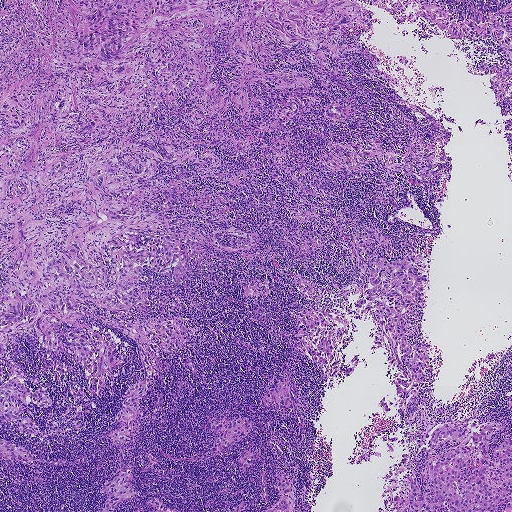
H&E-stained section of a sentinel lymph node (breast cancer), from a whole-slide image, viewed at about 2.5×: the field is about 1.9 mm across.
Question: Is there metastatic carcinoma in this field?
Answer: Yes.
The eight largest tumour regions' boundaries, simplified and listed clockwise, largest first: region 1: (70, 0), (511, 0), (497, 102), (495, 40), (356, 2), (396, 83), (348, 51), (328, 137), (363, 149), (372, 136), (403, 153), (420, 109), (450, 132), (443, 175), (307, 194), (272, 301), (232, 251), (144, 268), (139, 316), (201, 330), (133, 448), (107, 327), (114, 393), (64, 416), (81, 367), (16, 335), (39, 435), (0, 424), (0, 103), (66, 71); region 2: (370, 225), (394, 232), (392, 256), (382, 248), (377, 252), (388, 262), (406, 254), (426, 256), (426, 307), (406, 313), (414, 333), (405, 339), (432, 345), (427, 358), (435, 360), (435, 376), (400, 407), (397, 367), (386, 368), (385, 349), (372, 349), (370, 311), (359, 319), (348, 314), (353, 326), (336, 350), (337, 375), (359, 354), (354, 371), (330, 383), (317, 363), (290, 345), (298, 341), (295, 313), (313, 300), (340, 315), (356, 310), (363, 271), (350, 252), (354, 233); region 3: (448, 418), (467, 424), (474, 418), (478, 426), (499, 422), (487, 458), (499, 468), (493, 449), (511, 437), (511, 500), (499, 503), (497, 511), (394, 511), (393, 497), (406, 494), (407, 473), (420, 494), (433, 496), (421, 475), (425, 436), (435, 423), (447, 423); region 4: (214, 409), (216, 410), (218, 416), (223, 415), (228, 420), (231, 418), (241, 417), (252, 420), (253, 422), (252, 429), (246, 436), (219, 456), (211, 455), (210, 450), (217, 436), (214, 434), (215, 432), (211, 431), (210, 426), (213, 422), (212, 411); region 5: (286, 363), (298, 392), (297, 399), (302, 405), (296, 403), (302, 420), (302, 430), (296, 422), (292, 406), (290, 412), (284, 415), (274, 402), (269, 407), (264, 404), (262, 399), (267, 391), (274, 387), (277, 378), (284, 378), (283, 368); region 6: (126, 469), (132, 471), (134, 476), (130, 487), (139, 494), (120, 502), (113, 511), (98, 511), (111, 494), (102, 495), (99, 492), (104, 482), (113, 480), (120, 470); region 7: (279, 469), (288, 480), (291, 488), (291, 490), (287, 495), (290, 506), (290, 511), (265, 511), (280, 499), (282, 497), (283, 495), (276, 489), (274, 483), (278, 476), (278, 473), (277, 470); region 8: (0, 439), (21, 447), (35, 455), (35, 458), (16, 461), (1, 458).
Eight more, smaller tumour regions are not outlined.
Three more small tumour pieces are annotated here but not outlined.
About 55% of the image area is annotated as tumour.